Image:
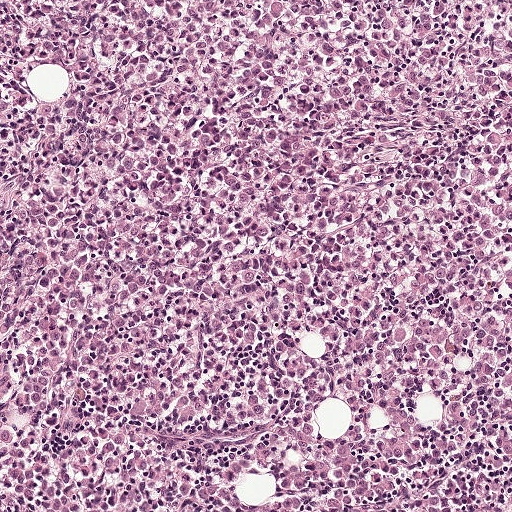
H&E-stained section of a sentinel lymph node (breast cancer), from a whole-slide image, viewed at about 10×: the field is about 0.5 mm across.
Question:
Where is the metastatic tumour in this field?
Answer:
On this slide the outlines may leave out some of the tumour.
Tumour region outline (a closed clockwise path, crop pixels): (511, 0), (511, 484), (495, 488), (445, 396), (426, 389), (366, 404), (338, 393), (329, 336), (310, 327), (274, 338), (255, 437), (222, 485), (179, 511), (102, 511), (0, 455), (0, 224), (95, 116), (257, 3).
About 75% of the image area is annotated as tumour.